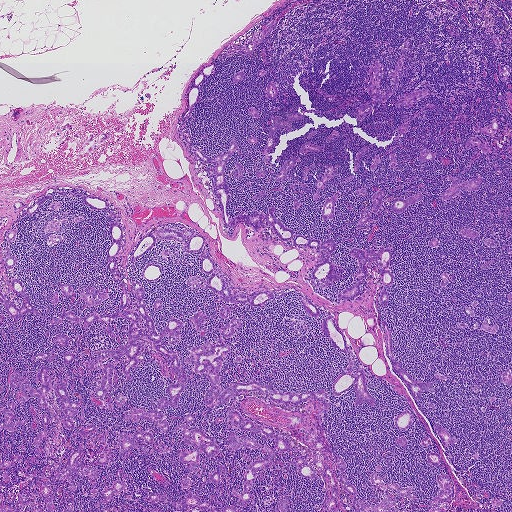
This is a crop of a whole-slide image: an H&E-stained breast-cancer sentinel lymph node section at roughly 2.5× magnification (the crop spans about 1.9 mm).
Boundaries of eight metastatic tumour regions, simplified and listed clockwise, largest first: region 1: (218, 338), (231, 350), (218, 370), (223, 388), (255, 380), (280, 392), (327, 390), (330, 404), (318, 413), (319, 421), (333, 461), (336, 454), (342, 457), (357, 492), (345, 492), (334, 465), (339, 500), (332, 511), (325, 511), (324, 481), (298, 430), (311, 428), (302, 419), (317, 411), (318, 402), (286, 404), (257, 391), (207, 406), (203, 397), (210, 382), (205, 371), (195, 373), (196, 366), (184, 360), (191, 347), (207, 340), (216, 344); region 2: (214, 61), (213, 73), (200, 84), (201, 98), (185, 120), (192, 142), (211, 158), (228, 150), (235, 139), (237, 152), (228, 160), (224, 172), (229, 187), (228, 216), (256, 211), (265, 214), (272, 206), (279, 221), (292, 231), (292, 240), (280, 240), (272, 227), (263, 225), (256, 230), (242, 222), (229, 228), (205, 169), (215, 166), (204, 163), (194, 155), (180, 134), (181, 116), (194, 79); region 3: (235, 410), (242, 419), (269, 427), (276, 435), (288, 441), (290, 448), (284, 451), (274, 450), (271, 464), (255, 472), (255, 480), (249, 491), (254, 496), (253, 500), (244, 507), (237, 504), (238, 498), (232, 494), (233, 490), (242, 492), (248, 464), (267, 455), (258, 448), (244, 446), (231, 448), (228, 434), (231, 432), (239, 439), (245, 436), (273, 449), (275, 440), (243, 430), (233, 424), (228, 419), (228, 412); region 4: (205, 250), (215, 268), (219, 269), (231, 284), (232, 296), (242, 293), (251, 298), (256, 293), (265, 290), (272, 293), (273, 298), (260, 306), (253, 306), (248, 302), (242, 304), (223, 301), (209, 288), (187, 285), (187, 280), (196, 276), (207, 281), (211, 273), (207, 274), (202, 270), (200, 264), (202, 258), (198, 257); region 5: (380, 246), (383, 246), (390, 250), (392, 256), (385, 269), (390, 272), (393, 278), (392, 284), (385, 289), (389, 294), (386, 306), (383, 306), (380, 302), (382, 287), (380, 275), (375, 271), (376, 265), (372, 260), (369, 260), (365, 265), (368, 274), (360, 282), (362, 292), (360, 294), (350, 299), (337, 298), (338, 293), (352, 286), (356, 281), (352, 276), (358, 269), (359, 262), (355, 257), (350, 255), (350, 249), (356, 248), (364, 250), (369, 248), (375, 251), (379, 249); region 6: (191, 413), (193, 419), (188, 424), (190, 431), (200, 429), (205, 435), (212, 437), (219, 453), (210, 457), (207, 457), (202, 452), (199, 457), (200, 468), (187, 471), (185, 468), (188, 467), (186, 463), (180, 460), (180, 449), (187, 452), (194, 450), (194, 446), (183, 444), (181, 431), (178, 430), (173, 432), (173, 428), (185, 423), (185, 416); region 7: (163, 228), (173, 228), (182, 232), (184, 229), (190, 229), (202, 235), (205, 241), (202, 250), (194, 253), (184, 251), (183, 248), (187, 238), (181, 242), (175, 239), (162, 239), (152, 234), (155, 243), (152, 248), (136, 258), (132, 258), (131, 256), (138, 242), (145, 235); region 8: (295, 235), (316, 239), (319, 240), (320, 243), (332, 238), (334, 241), (336, 247), (330, 254), (328, 260), (333, 265), (335, 271), (340, 275), (340, 278), (330, 286), (321, 287), (315, 284), (312, 273), (316, 261), (319, 260), (323, 249), (310, 248), (293, 244).
One more annotated tumour region covers under 5% of the frame and lies mostly in its bottom left.
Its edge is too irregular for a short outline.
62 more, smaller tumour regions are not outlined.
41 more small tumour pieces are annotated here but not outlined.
The annotated tumour makes up about 15% of the crop.